Question: 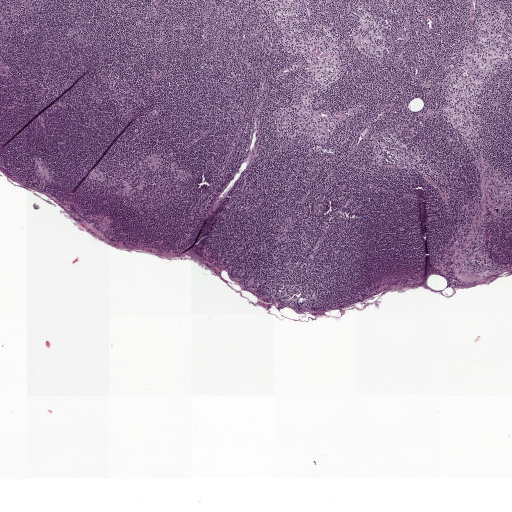
About what magnification does this crop show?

Choices:
 (A) about 2.5×
 (B) about 5×
 (C) about 40×
 (D) about 20×
 (E) about 10×

Answer: (A) about 2.5×
A 2.0-mm field of an H&E-stained sentinel lymph node from a breast-cancer patient (whole-slide image), shown at about 2.5×.